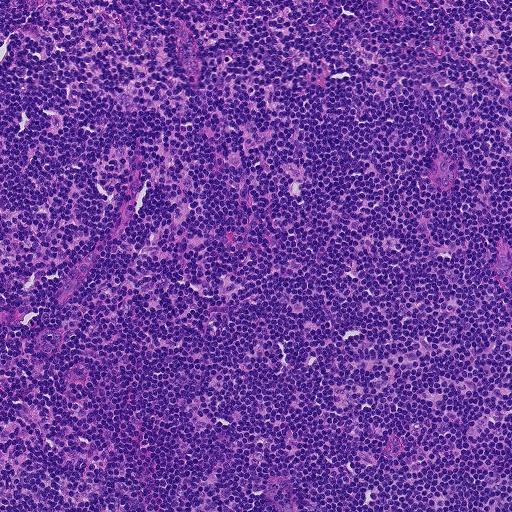
Lymph node section stained with H&E, from a whole-slide image of a breast-cancer sentinel node. Magnification about 10×, about 0.46 mm across the frame.